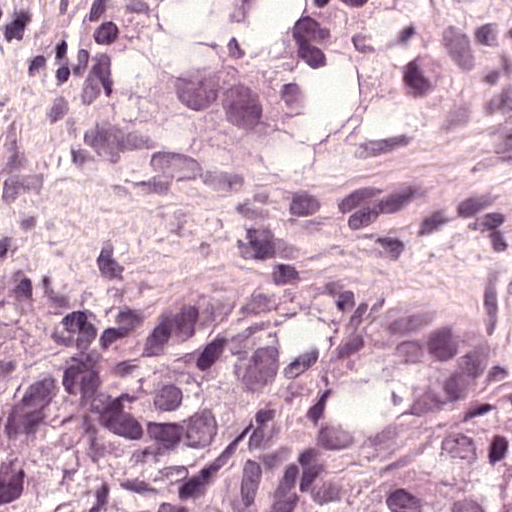
H&E-stained section of a sentinel lymph node (breast cancer), from a whole-slide image, viewed at about 40×: the field is about 0.12 mm across.
Boundaries of two metastatic tumour regions, simplified and listed clockwise, largest first: region 1: (511, 0), (511, 196), (472, 230), (304, 254), (216, 203), (113, 178), (82, 155), (72, 124), (72, 46), (102, 1); region 2: (266, 298), (291, 298), (320, 321), (386, 307), (468, 314), (504, 378), (495, 387), (511, 396), (511, 511), (170, 511), (111, 462), (107, 371), (129, 348).
About 65% of this field is tumour.